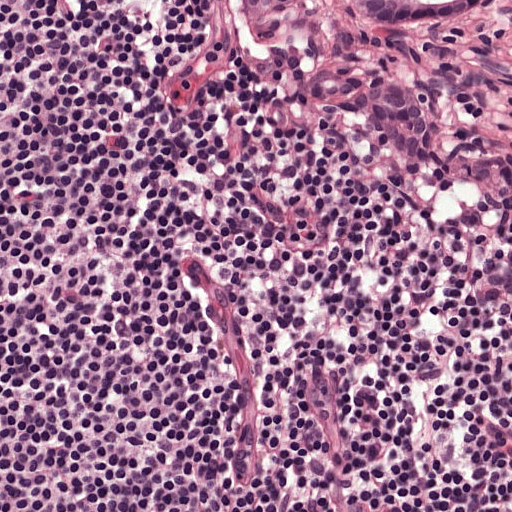
This is a crop of a whole-slide image: an H&E-stained breast-cancer sentinel lymph node section at roughly 20× magnification (the crop spans about 0.25 mm).
Boundaries of three metastatic tumour regions, simplified and listed clockwise, largest first: region 1: (322, 68), (366, 81), (360, 91), (378, 88), (402, 92), (420, 108), (432, 144), (426, 165), (399, 158), (362, 124), (351, 97), (357, 93), (328, 102), (310, 96), (306, 79); region 2: (341, 0), (508, 0), (506, 4), (466, 21), (378, 30), (360, 26); region 3: (242, 0), (292, 0), (288, 4), (262, 18).
Tumour covers about 5% of the frame.